Lymph node section stained with H&E, from a whole-slide image of a breast-cancer sentinel node. Magnification about 10×, about 0.46 mm across the frame.
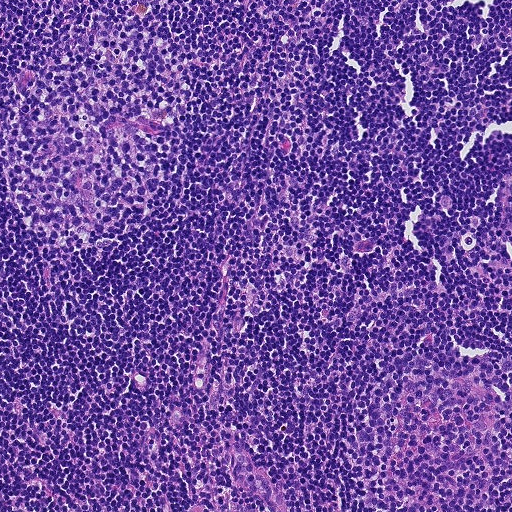
Question: Is any metastatic breast cancer visible in this crop?
Answer: No. No metastatic tumour is outlined in this field.